Question: 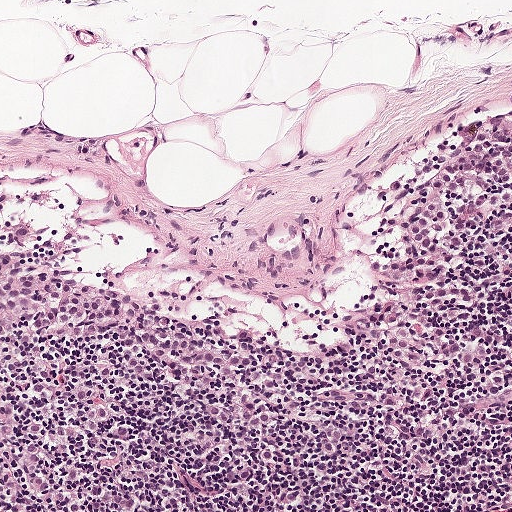
H&E-stained section of a sentinel lymph node (breast cancer), from a whole-slide image, viewed at about 10×: the field is about 0.5 mm across.
Roughly what share of this field is metastatic tumour?

Choices:
 (A) about 25% to 45%
 (B) about 10% to 20%
 (C) about 50% or more
 (D) none: no tumour is outlined
 (E) about 5% or less

Answer: (B) about 10% to 20%
About 15% of the field is tumour.
Boundaries of two metastatic tumour regions, simplified and listed clockwise, largest first: region 1: (511, 91), (511, 202), (466, 246), (430, 265), (372, 265), (341, 249), (343, 218), (383, 140), (424, 110); region 2: (0, 262), (117, 301), (230, 319), (258, 328), (296, 357), (300, 378), (288, 382), (228, 381), (180, 372), (114, 346), (0, 341).